This is a crop of a whole-slide image: an H&E-stained breast-cancer sentinel lymph node section at roughly 40× magnification (the crop spans about 0.12 mm).
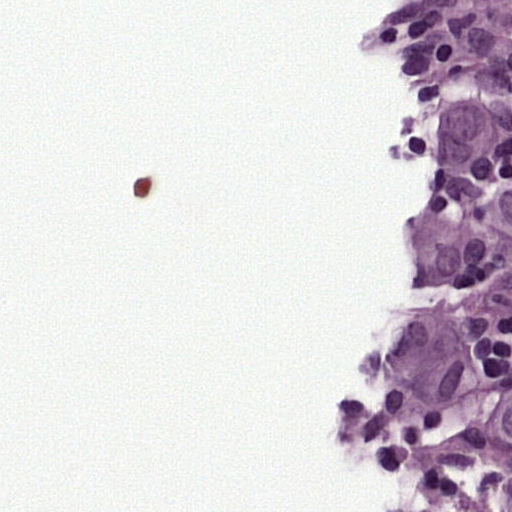
The outlined metastatic tumour's edge, as a closed clockwise path of 13 points: (453, 95), (480, 100), (496, 129), (485, 158), (438, 176), (432, 211), (511, 177), (511, 258), (452, 278), (404, 281), (399, 223), (419, 186), (435, 129).
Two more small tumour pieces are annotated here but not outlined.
About 10% of this field is tumour.